H&E-stained section of a sentinel lymph node (breast cancer), from a whole-slide image, viewed at about 2.5×: the field is about 1.9 mm across.
Image:
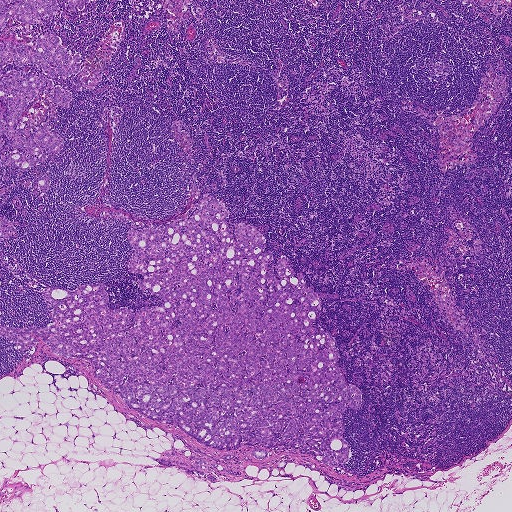
Question:
Is any metastatic breast cancer visible in this crop?
Answer:
Yes.
Outlines of four tumour regions, largest first (closed clockwise paths, crop pixels): region 1: (210, 194), (231, 230), (261, 231), (279, 280), (284, 255), (338, 294), (314, 325), (360, 391), (342, 418), (350, 457), (250, 445), (227, 460), (125, 407), (86, 358), (0, 326), (53, 322), (47, 287), (161, 306), (126, 269), (129, 228); region 2: (0, 0), (92, 0), (79, 12), (58, 6), (50, 22), (30, 25), (38, 34), (55, 32), (82, 58), (76, 74), (52, 78), (72, 98), (70, 107), (57, 106), (58, 119), (48, 125), (64, 145), (43, 163), (48, 189), (34, 195), (42, 164), (18, 176), (4, 166); region 3: (166, 449), (190, 451), (191, 455), (200, 458), (206, 456), (211, 463), (220, 464), (241, 474), (234, 475), (212, 468), (212, 473), (216, 475), (219, 481), (216, 482), (210, 482), (204, 475), (201, 475), (195, 471), (192, 472), (194, 474), (187, 473), (182, 472), (175, 465), (161, 466), (155, 458), (160, 456); region 4: (3, 216), (11, 221), (16, 228), (16, 233), (5, 240), (0, 233), (0, 217).
About 25% of this field is tumour.